Question: 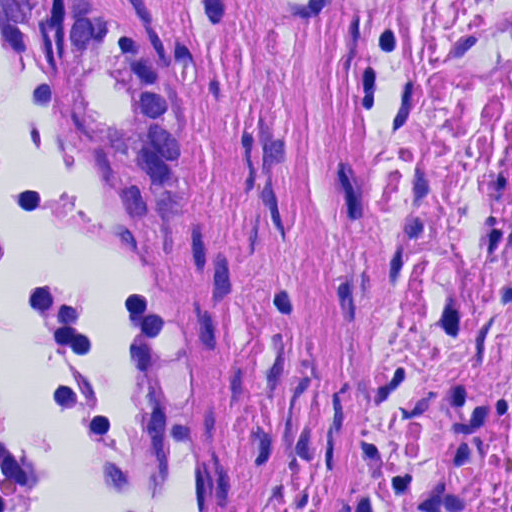
About what magnification does this crop show?

Choices:
 (A) about 40×
 (B) about 20×
 (C) about 2.5×
 (D) about 10×
 (E) about 5×

Answer: (A) about 40×
Lymph node section stained with H&E, from a whole-slide image of a breast-cancer sentinel node. Magnification about 40×, about 0.12 mm across the frame.
Metastatic tumour outline, simplified to 7 points and listed clockwise in crop pixels (x, y): (69, 0), (99, 0), (152, 34), (182, 108), (185, 185), (154, 250), (56, 132).
Tumour covers about 10% of the frame.